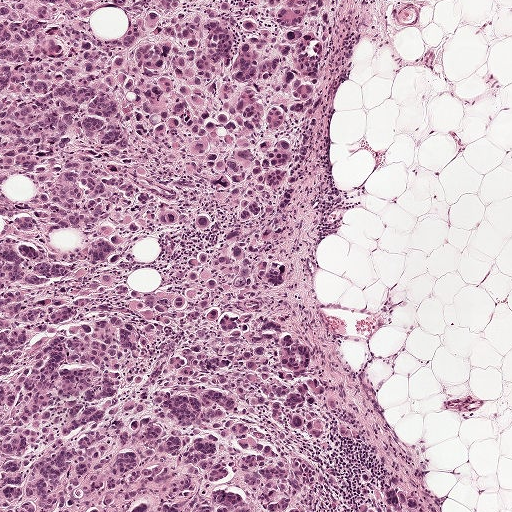
H&E-stained section of a sentinel lymph node (breast cancer), from a whole-slide image, viewed at about 5×: the field is about 1 mm across.
Metastatic tumour outline, simplified to 10 points and listed clockwise in crop pixels (x, y): (0, 0), (346, 0), (321, 127), (277, 245), (290, 280), (254, 304), (311, 345), (397, 481), (431, 511), (0, 511).
The annotated tumour makes up about 60% of the crop.